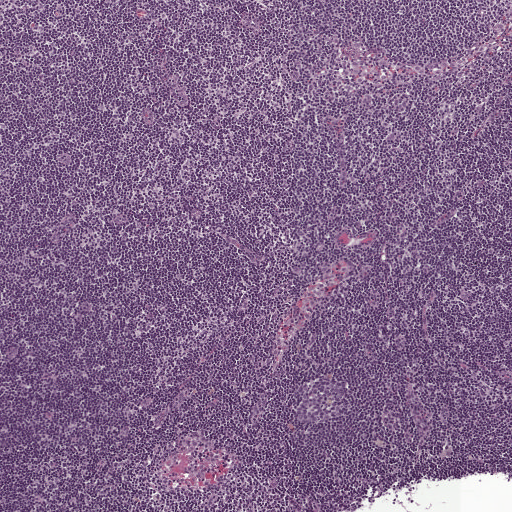
Lymph node section stained with H&E, from a whole-slide image of a breast-cancer sentinel node. Magnification about 5×, about 1 mm across the frame.